Image:
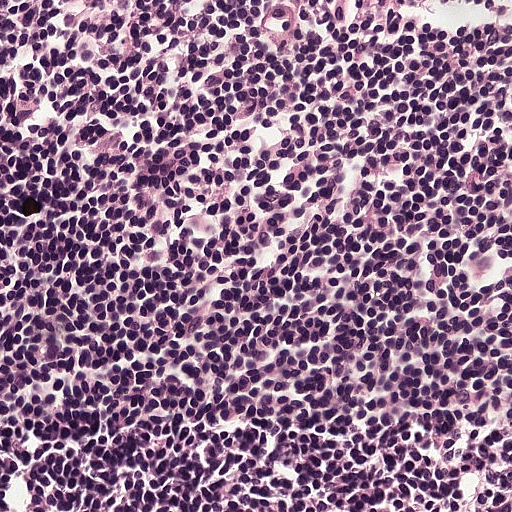
A 0.25-mm field of an H&E-stained sentinel lymph node from a breast-cancer patient (whole-slide image), shown at about 20×.
Question:
Is there metastatic carcinoma in this field?
Answer:
No, this field holds no outlined metastasis.